Question: 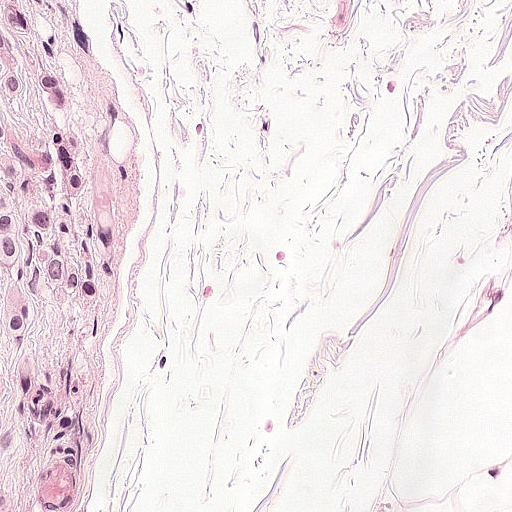
This is a crop of a whole-slide image: an H&E-stained breast-cancer sentinel lymph node section at roughly 20× magnification (the crop spans about 0.25 mm).
What fraction of the image area is metastatic tumour?

Choices:
 (A) about 25% to 45%
 (B) about 10% to 20%
 (C) none: no tumour is outlined
 (D) about 5% or less
 (E) about 50% or more

Answer: (B) about 10% to 20%
About 10% of the field is tumour.
Tumour region outline (a closed clockwise path, crop pixels): (0, 0), (54, 0), (66, 98), (84, 164), (109, 198), (114, 244), (109, 274), (86, 314), (24, 312), (22, 353), (36, 381), (36, 417), (20, 511), (0, 511).